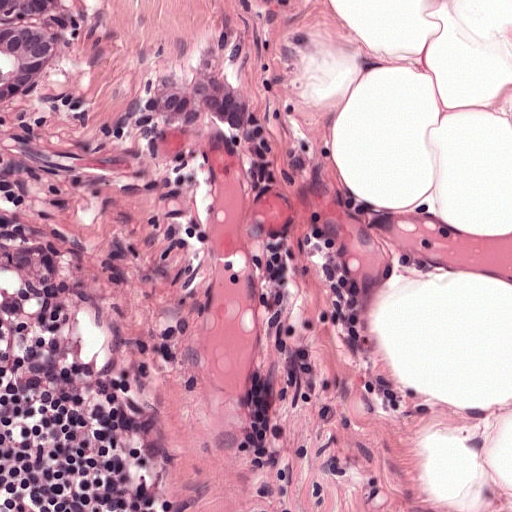
H&E-stained section of a sentinel lymph node (breast cancer), from a whole-slide image, viewed at about 20×: the field is about 0.25 mm across.
Outlines of two tumour regions, largest first (closed clockwise paths, crop pixels): region 1: (0, 0), (76, 0), (83, 17), (72, 58), (46, 92), (0, 109); region 2: (216, 74), (235, 84), (249, 129), (235, 132), (212, 120), (176, 127), (140, 110), (146, 96), (178, 90), (196, 76).
About 5% of this field is tumour.